H&E-stained section of a sentinel lymph node (breast cancer), from a whole-slide image, viewed at about 40×: the field is about 0.12 mm across.
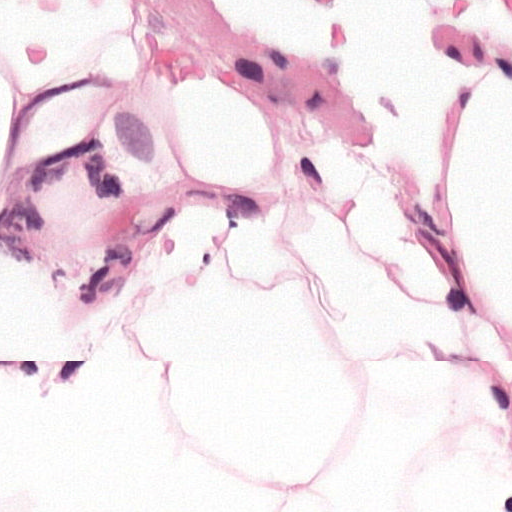
Two metastatic tumour regions, each outlined as a closed clockwise path in crop pixels (x, y), largest first: region 1: (139, 77), (186, 91), (203, 179), (119, 200), (86, 120); region 2: (299, 0), (511, 0), (511, 98), (465, 75), (396, 6), (307, 12).
Tumour covers about 5% of the frame.